Lymph node section stained with H&E, from a whole-slide image of a breast-cancer sentinel node. Magnification about 10×, about 0.5 mm across the frame.
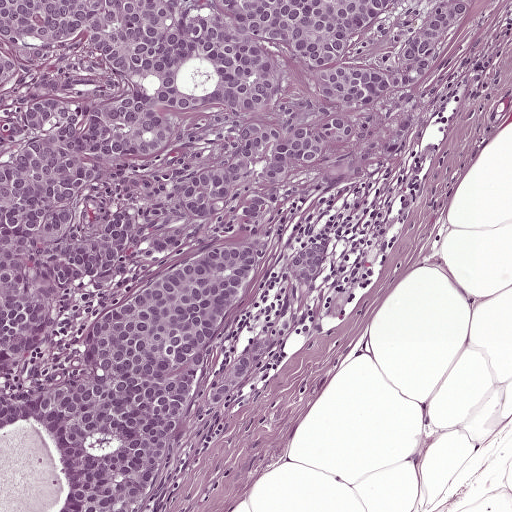
The outlined metastatic tumour's edge, as a closed clockwise path of 22 points: (0, 0), (407, 0), (358, 32), (364, 63), (470, 0), (400, 148), (142, 242), (13, 366), (74, 370), (114, 302), (204, 252), (281, 258), (327, 228), (319, 284), (262, 274), (204, 354), (294, 344), (198, 392), (134, 511), (58, 511), (54, 438), (1, 416).
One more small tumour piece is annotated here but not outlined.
About 50% of the image area is annotated as tumour.